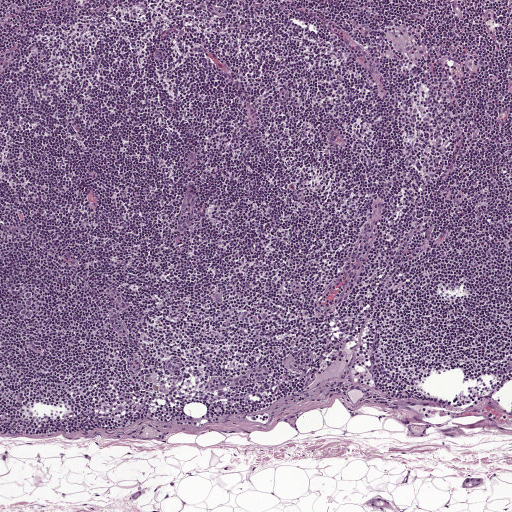
Lymph node section stained with H&E, from a whole-slide image of a breast-cancer sentinel node. Magnification about 5×, about 1 mm across the frame.